H&E-stained section of a sentinel lymph node (breast cancer), from a whole-slide image, viewed at about 10×: the field is about 0.5 mm across.
Image:
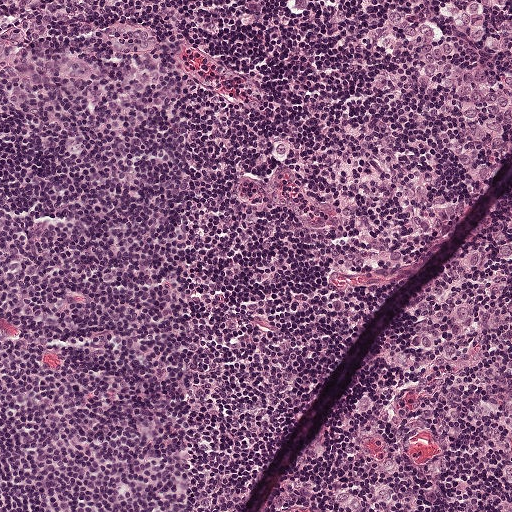
Question:
Does this lymph node field contain metastatic tumour?
Answer:
Yes.
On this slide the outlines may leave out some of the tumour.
Outlines of two tumour regions, largest first (closed clockwise paths, crop pixels): region 1: (511, 0), (511, 144), (485, 180), (511, 188), (463, 186), (438, 168), (404, 134), (388, 90), (360, 69), (350, 48), (350, 30), (395, 1); region 2: (511, 292), (511, 358), (509, 356), (509, 354), (506, 351), (506, 350), (505, 350), (505, 324), (506, 320), (506, 306), (508, 300), (510, 294).
About 10% of the image area is annotated as tumour.